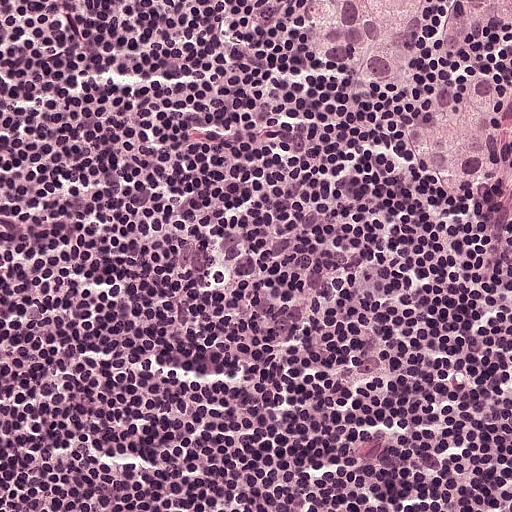
H&E-stained section of a sentinel lymph node (breast cancer), from a whole-slide image, viewed at about 20×: the field is about 0.25 mm across.
Metastatic tumour is annotated in this field.
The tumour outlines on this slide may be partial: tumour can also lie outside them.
Tumour region outline (a closed clockwise path, crop pixels): (308, 0), (511, 0), (511, 172), (483, 187), (446, 190), (412, 162), (403, 132), (419, 102), (442, 80), (478, 73), (471, 53), (386, 90), (344, 77), (314, 56), (300, 12).
The annotated tumour makes up about 10% of the crop.